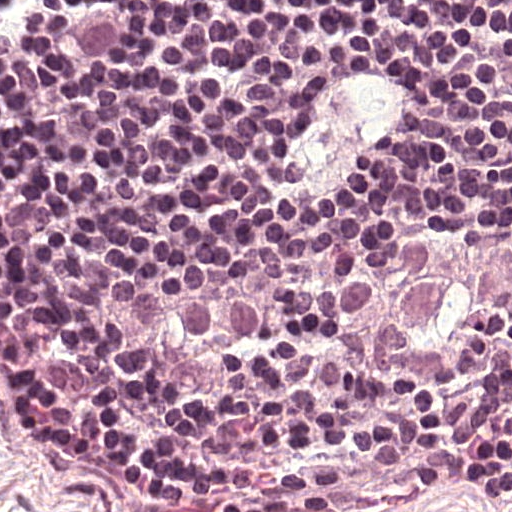
This is a crop of a whole-slide image: an H&E-stained breast-cancer sentinel lymph node section at roughly 40× magnification (the crop spans about 0.12 mm).
Metastatic tumour is annotated in this field.
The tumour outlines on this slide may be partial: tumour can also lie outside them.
Tumour region outline (a closed clockwise path, crop pixels): (416, 217), (511, 231), (511, 339), (399, 378), (179, 370), (95, 331), (88, 319), (159, 277).
About 20% of the image area is annotated as tumour.